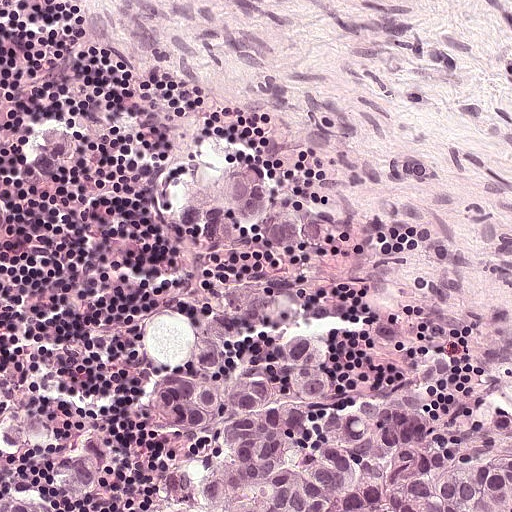
H&E-stained section of a sentinel lymph node (breast cancer), from a whole-slide image, viewed at about 20×: the field is about 0.25 mm across.
Question: Is any metastatic breast cancer visible in this crop?
Answer: Yes.
Two metastatic tumour regions, each outlined as a closed clockwise path in crop pixels (x, y), largest first: region 1: (190, 164), (263, 167), (292, 192), (337, 206), (349, 258), (332, 294), (340, 384), (399, 392), (442, 360), (443, 417), (511, 410), (511, 511), (196, 511), (207, 436), (170, 420), (154, 392), (193, 379), (210, 300), (267, 260), (191, 244), (167, 208), (170, 176); region 2: (7, 496), (36, 500), (43, 506), (45, 509), (46, 509), (46, 511), (0, 511), (0, 501), (1, 499), (4, 498), (4, 497).
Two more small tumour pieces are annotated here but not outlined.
About 25% of this field is tumour.